Question: 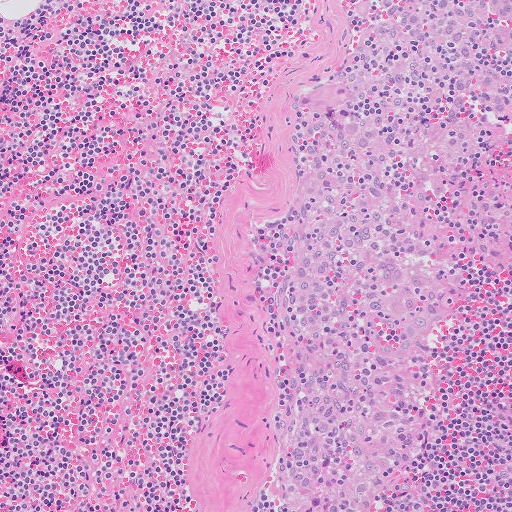
About what magnification does this crop show?

Choices:
 (A) about 10×
 (B) about 5×
 (C) about 20×
 (D) about 40×
 (E) about 2.5×

Answer: (A) about 10×
This is a crop of a whole-slide image: an H&E-stained breast-cancer sentinel lymph node section at roughly 10× magnification (the crop spans about 0.51 mm).
Two metastatic tumour regions, each outlined as a closed clockwise path in crop pixels (x, y), largest first: region 1: (330, 79), (344, 81), (361, 92), (349, 110), (327, 119), (298, 111), (292, 100), (303, 85); region 2: (484, 0), (511, 0), (511, 26), (503, 25), (486, 6).
Under 5% of this field is tumour.
Question: 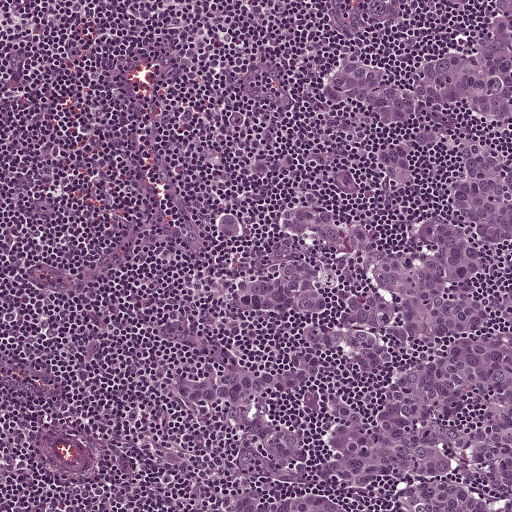
About what magnification does this crop show?

Choices:
 (A) about 40×
 (B) about 10×
 (C) about 20×
 (D) about 5×
 (E) about 2.5×

Answer: (B) about 10×
This is a crop of a whole-slide image: an H&E-stained breast-cancer sentinel lymph node section at roughly 10× magnification (the crop spans about 0.5 mm).
Outlines of two tumour regions, largest first (closed clockwise paths, crop pixels): region 1: (451, 0), (511, 0), (511, 511), (220, 510), (234, 432), (170, 398), (197, 376), (168, 319), (257, 362), (296, 348), (224, 298), (279, 223), (222, 244), (208, 224), (295, 202), (410, 222), (308, 192), (396, 140), (296, 104), (318, 68), (368, 52), (405, 77), (492, 7); region 2: (359, 0), (424, 0), (407, 23), (396, 31), (364, 24), (356, 11).
The annotated tumour makes up about 45% of the crop.
Question: 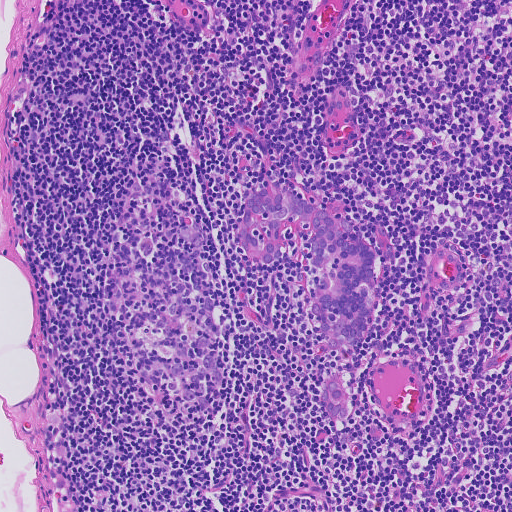
About what magnification does this crop show?

Choices:
 (A) about 10×
 (B) about 2.5×
 (C) about 20×
 (D) about 40×
 (E) about 5×

Answer: (A) about 10×
A 0.46-mm field of an H&E-stained sentinel lymph node from a breast-cancer patient (whole-slide image), shown at about 10×.
Boundaries of two metastatic tumour regions, simplified and listed clockwise, largest first: region 1: (276, 181), (344, 219), (376, 251), (377, 297), (364, 340), (333, 348), (320, 328), (318, 318), (310, 312), (314, 286), (322, 273), (309, 260), (313, 254), (309, 220), (294, 215), (285, 220), (280, 238), (284, 253), (266, 265), (246, 254), (237, 241), (250, 196); region 2: (330, 378), (336, 378), (350, 395), (349, 406), (350, 413), (346, 420), (337, 419), (319, 406), (318, 393).
About 5% of the image area is annotated as tumour.
Question: 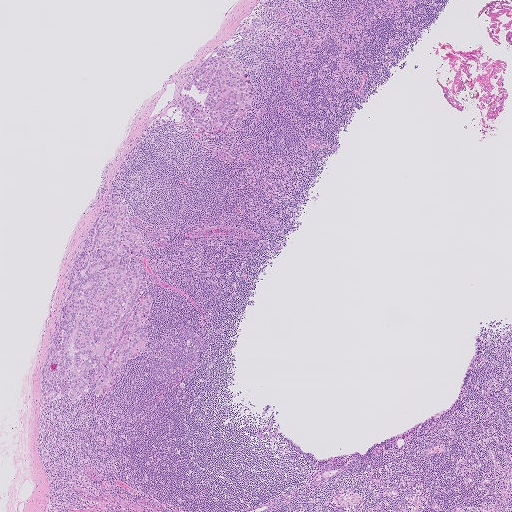
About what magnification does this crop show?

Choices:
 (A) about 10×
 (B) about 20×
 (C) about 40×
 (D) about 5×
 (E) about 2.5×

Answer: (E) about 2.5×
Lymph node section stained with H&E, from a whole-slide image of a breast-cancer sentinel node. Magnification about 2.5×, about 2.0 mm across the frame.
Two metastatic tumour regions, each outlined as a closed clockwise path in crop pixels (x, y), largest first: region 1: (118, 202), (141, 217), (144, 253), (126, 262), (146, 268), (153, 304), (149, 325), (157, 330), (149, 333), (143, 356), (132, 360), (106, 396), (87, 394), (74, 401), (64, 382), (52, 401), (43, 404), (40, 369), (54, 319), (66, 296), (70, 267), (103, 204); region 2: (228, 48), (230, 54), (243, 65), (251, 87), (249, 110), (239, 125), (219, 136), (190, 129), (181, 114), (182, 90), (187, 79), (212, 52).
The annotated tumour makes up about 5% of the crop.